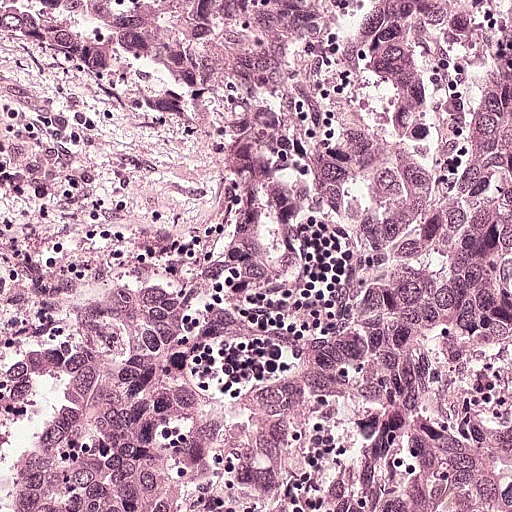
This is a crop of a whole-slide image: an H&E-stained breast-cancer sentinel lymph node section at roughly 20× magnification (the crop spans about 0.25 mm).
Metastatic tumour is annotated in this field.
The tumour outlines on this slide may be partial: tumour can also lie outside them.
Metastatic tumour outline, simplified to 10 points and listed clockwise in crop pixels (x, y): (202, 0), (511, 0), (511, 511), (0, 511), (0, 265), (124, 280), (184, 250), (218, 178), (214, 110), (191, 54).
About 80% of the image area is annotated as tumour.